H&E-stained section of a sentinel lymph node (breast cancer), from a whole-slide image, viewed at about 20×: the field is about 0.23 mm across.
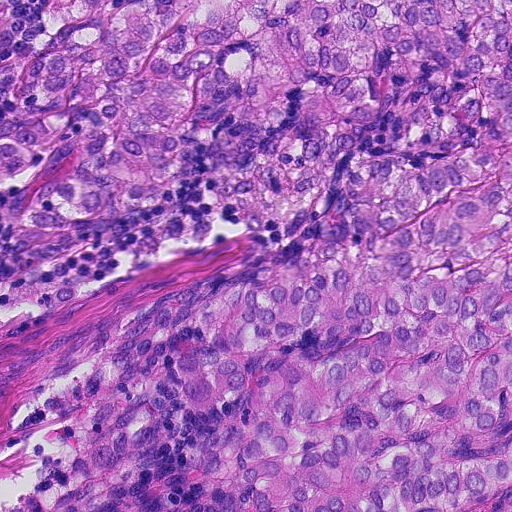
The outlined metastatic tumour's edge, as a closed clockwise path of 37 points: (47, 0), (511, 0), (511, 511), (228, 511), (244, 494), (223, 474), (193, 474), (188, 444), (246, 408), (252, 388), (190, 409), (179, 367), (210, 296), (352, 255), (375, 189), (457, 140), (478, 116), (476, 86), (395, 52), (370, 66), (377, 121), (348, 126), (304, 90), (290, 115), (262, 121), (235, 112), (244, 57), (216, 62), (195, 83), (161, 196), (78, 224), (20, 224), (12, 196), (75, 138), (90, 99), (34, 110), (8, 97).
About 60% of the image area is annotated as tumour.